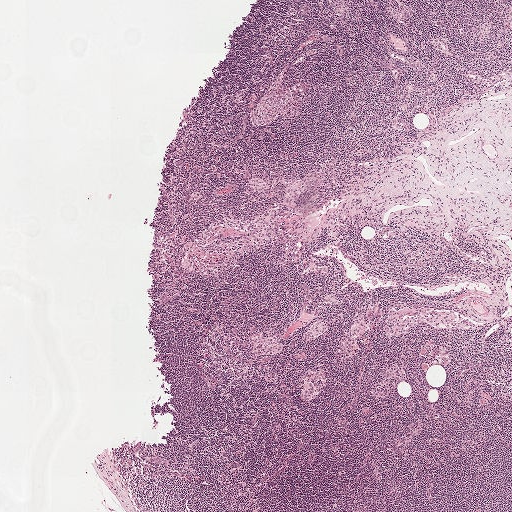
This is a crop of a whole-slide image: an H&E-stained breast-cancer sentinel lymph node section at roughly 2.5× magnification (the crop spans about 2.0 mm).
Question: Does this lymph node field contain metastatic tumour?
Answer: No, this field holds no outlined metastasis.